A 0.5-mm field of an H&E-stained sentinel lymph node from a breast-cancer patient (whole-slide image), shown at about 10×.
Image:
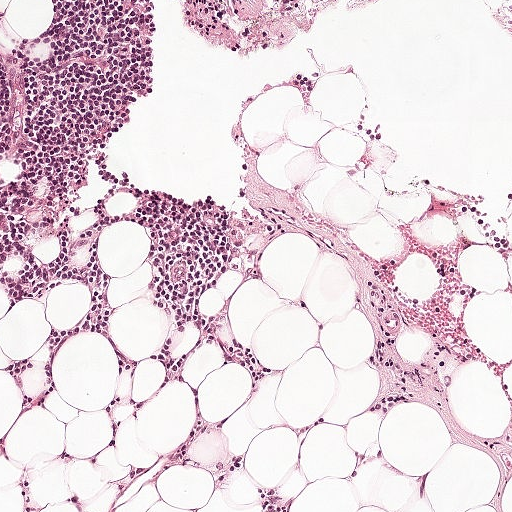
Question:
Is any metastatic breast cancer visible in this crop?
Answer:
No, this field holds no outlined metastasis.